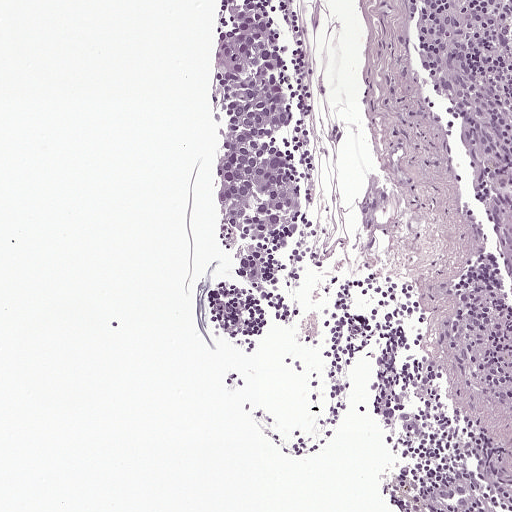
H&E-stained section of a sentinel lymph node (breast cancer), from a whole-slide image, viewed at about 10×: the field is about 0.5 mm across.
One metastatic tumour region; its boundary, reduced to 19 corners and listed clockwise: (239, 0), (266, 7), (278, 31), (284, 78), (292, 96), (292, 117), (274, 130), (296, 192), (294, 213), (266, 249), (264, 271), (250, 286), (220, 222), (210, 175), (221, 128), (210, 61), (212, 40), (231, 29), (228, 8).
The annotated tumour makes up about 5% of the crop.